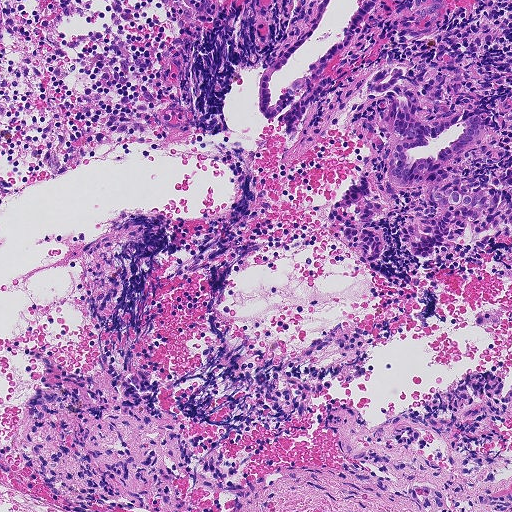
H&E-stained section of a sentinel lymph node (breast cancer), from a whole-slide image, viewed at about 10×: the field is about 0.46 mm across.
Boundaries of two metastatic tumour regions, simplified and listed clockwise, largest first: region 1: (397, 64), (417, 94), (418, 122), (474, 110), (486, 124), (470, 148), (444, 166), (450, 174), (469, 174), (484, 186), (511, 159), (511, 236), (474, 237), (467, 217), (456, 240), (411, 254), (400, 228), (434, 214), (435, 205), (394, 191), (395, 209), (366, 224), (384, 231), (382, 250), (378, 259), (359, 260), (338, 240), (342, 228), (328, 214), (368, 174), (368, 193), (384, 196), (376, 191), (374, 176), (402, 137), (390, 125), (394, 96), (367, 96), (364, 86); region 2: (319, 0), (378, 0), (352, 42), (328, 63), (323, 72), (334, 76), (337, 82), (307, 113), (289, 140), (278, 122), (266, 120), (259, 113), (258, 82), (276, 56), (307, 28).
Tumour covers about 10% of the frame.